Question: 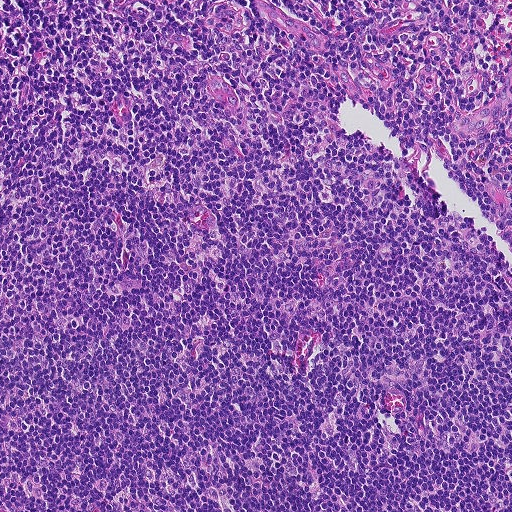
H&E-stained section of a sentinel lymph node (breast cancer), from a whole-slide image, viewed at about 10×: the field is about 0.46 mm across.
Roughly what share of this field is metastatic tumour?

Choices:
 (A) about 10% to 20%
 (B) about 25% to 45%
 (C) about 5% or less
 (D) none: no tumour is outlined
 (E) about 50% or more

Answer: (D) none: no tumour is outlined
No metastatic tumour is outlined in this field.